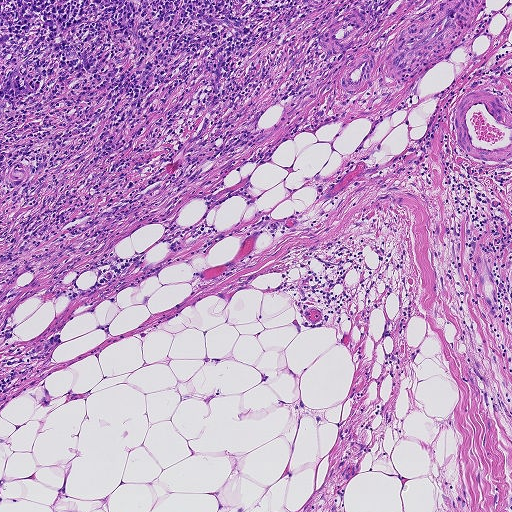
Lymph node section stained with H&E, from a whole-slide image of a breast-cancer sentinel node. Magnification about 5×, about 0.93 mm across the frame.
Outlines of three tumour regions, largest first (closed clockwise paths, crop pixels): region 1: (19, 58), (34, 75), (43, 80), (40, 92), (33, 100), (0, 117), (0, 79); region 2: (0, 12), (14, 20), (19, 30), (17, 41), (0, 49); region 3: (90, 0), (124, 0), (121, 4), (111, 7), (98, 7).
Under 5% of the image area is annotated as tumour.